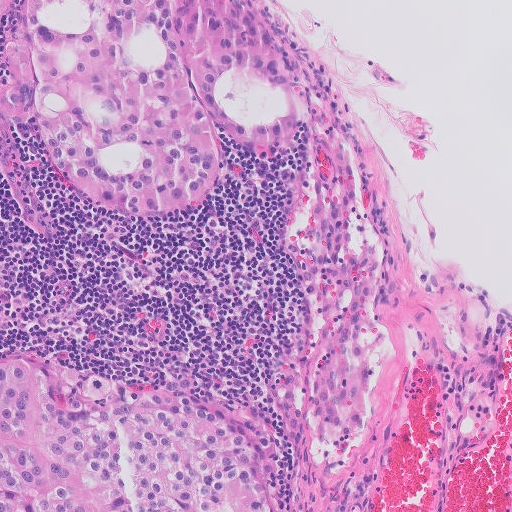
A 0.51-mm field of an H&E-stained sentinel lymph node from a breast-cancer patient (whole-slide image), shown at about 10×.
Outlines of two tumour regions, largest first (closed clockwise paths, crop pixels): region 1: (0, 0), (236, 0), (294, 44), (304, 101), (271, 151), (219, 173), (182, 218), (126, 219), (72, 206), (0, 69); region 2: (0, 337), (60, 352), (221, 420), (267, 464), (281, 511), (0, 511).
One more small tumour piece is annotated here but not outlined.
About 30% of this field is tumour.